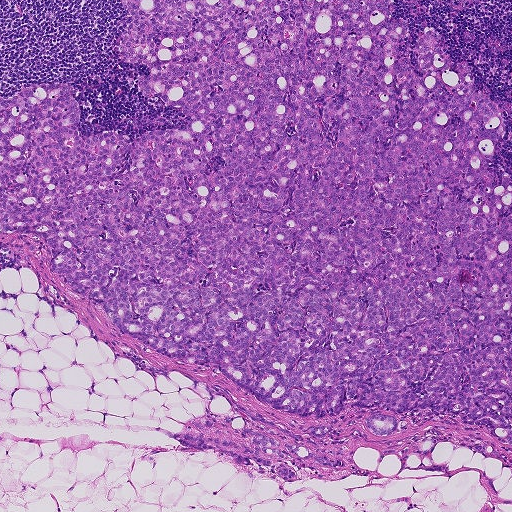
Lymph node section stained with H&E, from a whole-slide image of a breast-cancer sentinel node. Magnification about 5×, about 0.93 mm across the frame.
Two metastatic tumour regions, each outlined as a closed clockwise path in crop pixels (x, y), largest first: region 1: (119, 0), (395, 0), (399, 59), (420, 76), (431, 28), (511, 102), (491, 167), (511, 174), (511, 447), (422, 409), (382, 438), (364, 420), (394, 413), (345, 409), (318, 438), (112, 330), (7, 233), (0, 97), (65, 84), (89, 135), (186, 129), (119, 63); region 2: (194, 415), (242, 418), (245, 427), (263, 432), (275, 428), (284, 443), (303, 446), (346, 465), (332, 467), (286, 453), (287, 463), (294, 466), (300, 479), (282, 482), (271, 467), (264, 467), (253, 459), (248, 460), (251, 465), (236, 463), (213, 448), (184, 449), (173, 434).
About 65% of this field is tumour.